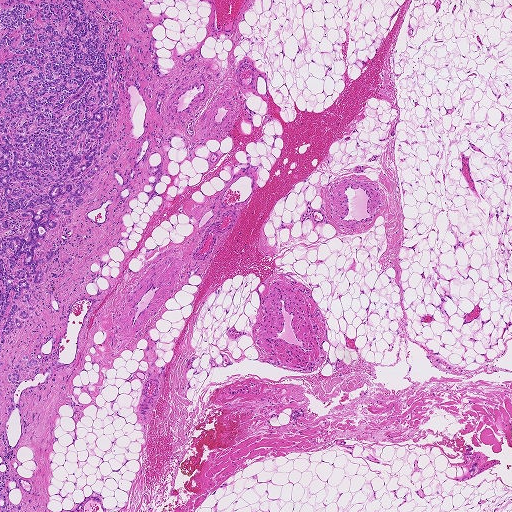
H&E-stained section of a sentinel lymph node (breast cancer), from a whole-slide image, viewed at about 2.5×: the field is about 1.9 mm across.
Question: Is there metastatic carcinoma in this field?
Answer: Yes.
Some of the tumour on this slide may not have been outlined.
Boundaries of three metastatic tumour regions, simplified and listed clockwise, largest first: region 1: (0, 0), (82, 0), (108, 38), (109, 91), (120, 105), (102, 146), (120, 160), (100, 154), (86, 200), (53, 220), (58, 226), (35, 252), (56, 240), (43, 281), (31, 284), (35, 310), (1, 350); region 2: (24, 354), (29, 354), (31, 358), (36, 358), (39, 362), (38, 365), (33, 366), (25, 365), (24, 364), (18, 370), (20, 381), (17, 383), (11, 382), (7, 379), (7, 374), (12, 371), (12, 369), (15, 363), (18, 362); region 3: (0, 490), (2, 490), (5, 495), (6, 503), (8, 502), (10, 509), (11, 511), (7, 511), (7, 510), (6, 511), (0, 511).
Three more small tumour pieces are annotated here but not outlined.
The annotated tumour makes up about 10% of the crop.

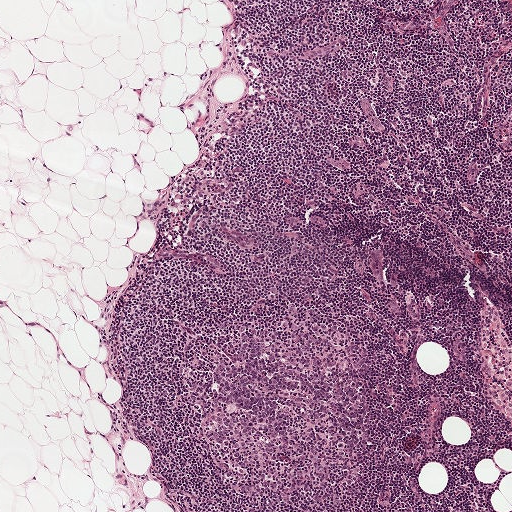
Lymph node section stained with H&E, from a whole-slide image of a breast-cancer sentinel node. Magnification about 5×, about 1 mm across the frame.
Question: Is there metastatic carcinoma in this field?
Answer: No. No metastatic tumour is outlined in this field.

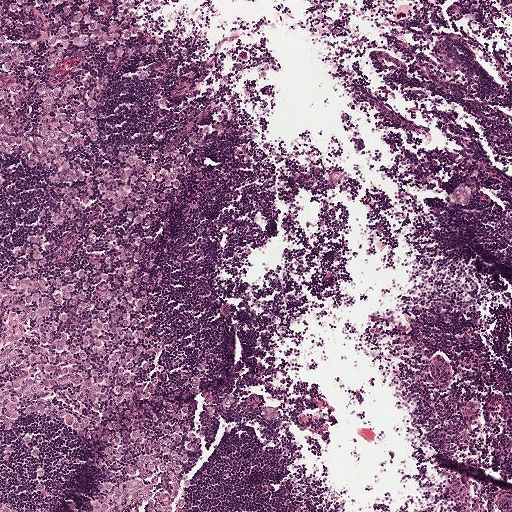
Lymph node section stained with H&E, from a whole-slide image of a breast-cancer sentinel node. Magnification about 5×, about 1 mm across the frame.
Question: Is there metastatic carcinoma in this field?
Answer: Yes.
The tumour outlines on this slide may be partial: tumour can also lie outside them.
Boundaries of two metastatic tumour regions, simplified and listed clockwise, largest first: region 1: (0, 0), (116, 0), (148, 30), (101, 133), (180, 161), (188, 183), (155, 303), (197, 390), (185, 511), (80, 511), (127, 425), (189, 407), (191, 390), (130, 398), (85, 442), (56, 425), (0, 429), (5, 254), (48, 227), (55, 189), (0, 161); region 2: (0, 490), (22, 500), (31, 506), (33, 511), (0, 511).
The annotated tumour makes up about 25% of the crop.

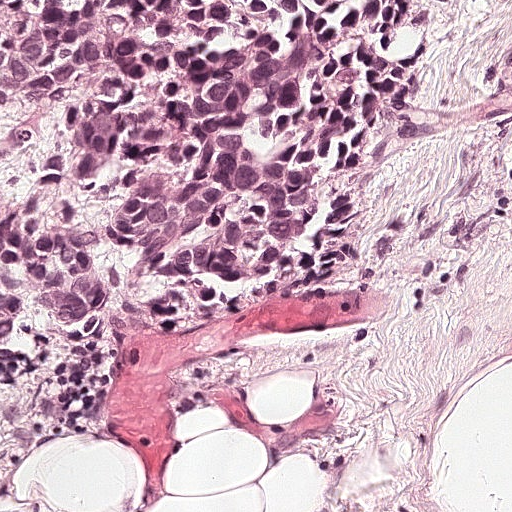
H&E-stained section of a sentinel lymph node (breast cancer), from a whole-slide image, viewed at about 20×: the field is about 0.25 mm across.
Question: Is there metastatic carcinoma in this field?
Answer: Yes.
The outlined metastatic tumour's edge, as a closed clockwise path of 12 points: (0, 0), (411, 0), (394, 72), (391, 159), (345, 222), (244, 271), (133, 276), (82, 333), (0, 340), (0, 141), (21, 106), (0, 113).
Tumour covers about 40% of the frame.